Image:
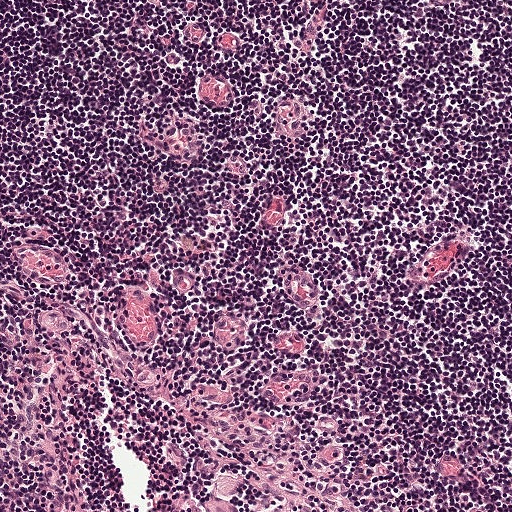
This is a crop of a whole-slide image: an H&E-stained breast-cancer sentinel lymph node section at roughly 10× magnification (the crop spans about 0.5 mm).
Question:
Is any metastatic breast cancer visible in this crop?
Answer:
No: no metastatic tumour is outlined anywhere in this field.